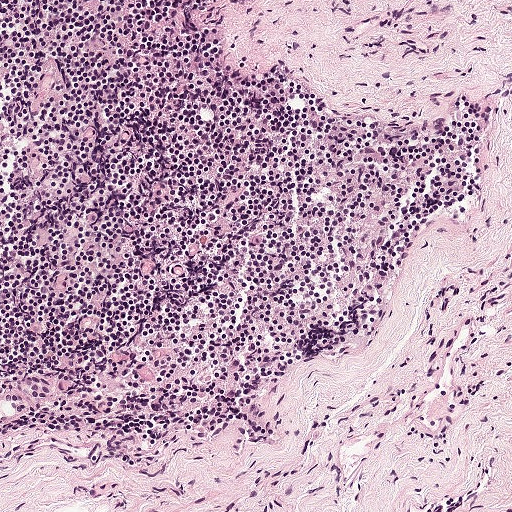
A 0.5-mm field of an H&E-stained sentinel lymph node from a breast-cancer patient (whole-slide image), shown at about 10×.